Lymph node section stained with H&E, from a whole-slide image of a breast-cancer sentinel node. Magnification about 5×, about 1 mm across the frame.
Image:
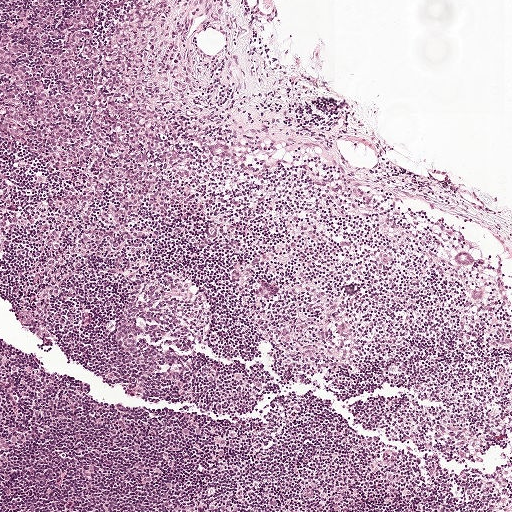
Question:
Show where the tumour is in this image.
Answer:
Metastatic tumour outline, simplified to 15 points and listed clockwise in crop pixels (x, y): (37, 0), (163, 0), (132, 50), (129, 80), (140, 94), (222, 136), (234, 151), (232, 162), (215, 161), (147, 192), (128, 188), (106, 168), (48, 164), (0, 134), (0, 16).
The annotated tumour makes up about 10% of the crop.